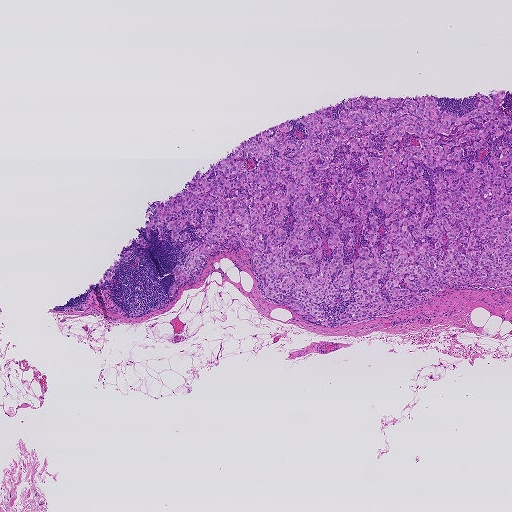
A 1.9-mm field of an H&E-stained sentinel lymph node from a breast-cancer patient (whole-slide image), shown at about 2.5×.
This field holds annotated metastatic tumour.
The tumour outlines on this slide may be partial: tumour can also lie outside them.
Boundaries of two metastatic tumour regions, simplified and listed clockwise, largest first: region 1: (505, 90), (511, 286), (444, 286), (361, 321), (354, 294), (315, 304), (326, 325), (260, 284), (238, 241), (169, 296), (202, 226), (174, 242), (165, 221), (142, 248), (147, 212), (261, 131), (289, 122), (300, 145), (295, 118), (322, 107), (429, 96), (460, 116); region 2: (129, 250), (131, 253), (128, 259), (125, 261), (121, 262), (119, 265), (119, 266), (116, 268), (112, 277), (112, 280), (108, 281), (105, 280), (109, 273), (112, 270), (106, 270), (109, 266), (113, 265), (114, 264), (113, 262), (116, 260), (118, 261), (119, 258), (119, 254), (121, 251).
About 20% of the image area is annotated as tumour.